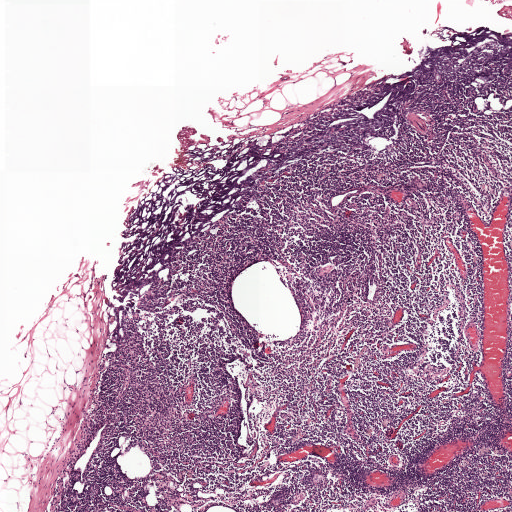
A 2.0-mm field of an H&E-stained sentinel lymph node from a breast-cancer patient (whole-slide image), shown at about 2.5×.